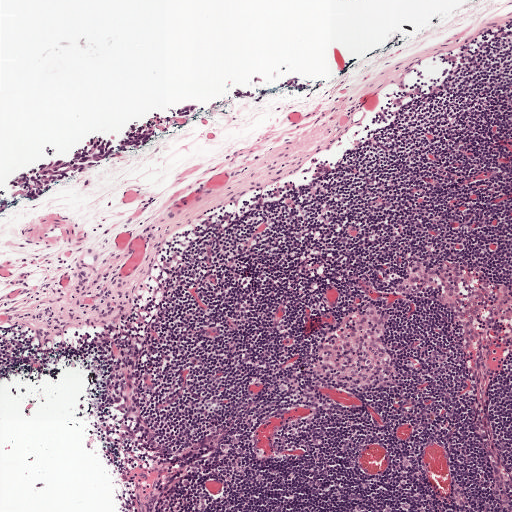
Lymph node section stained with H&E, from a whole-slide image of a breast-cancer sentinel node. Magnification about 5×, about 1 mm across the frame.
Boundaries of four metastatic tumour regions, simplified and listed clockwise, largest first: region 1: (141, 120), (157, 122), (151, 142), (65, 181), (41, 198), (27, 199), (0, 215), (0, 178), (91, 136); region 2: (294, 76), (305, 81), (308, 87), (300, 89), (292, 89), (278, 87), (279, 83), (291, 77); region 3: (182, 105), (201, 107), (192, 114), (181, 116), (173, 111); region 4: (235, 88), (245, 89), (257, 95), (251, 98), (244, 98), (232, 95).
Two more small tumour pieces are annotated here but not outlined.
Under 5% of the image area is annotated as tumour.